Image:
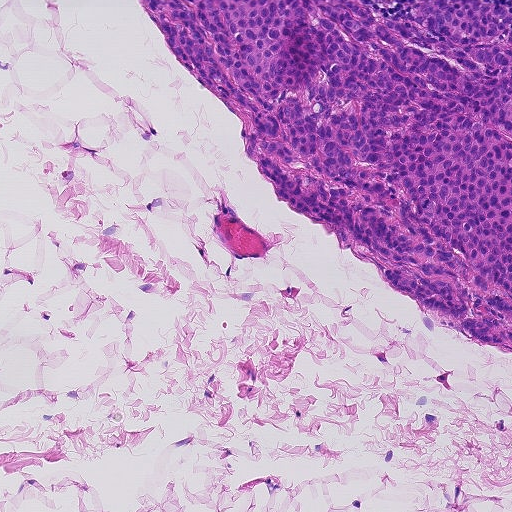
This is a crop of a whole-slide image: an H&E-stained breast-cancer sentinel lymph node section at roughly 10× magnification (the crop spans about 0.46 mm).
Question:
Is any metastatic breast cancer visible in this crop?
Answer:
Yes.
One metastatic tumour region; its boundary, reduced to 14 corners and listed clockwise: (137, 0), (360, 0), (377, 18), (414, 3), (490, 0), (509, 10), (511, 0), (511, 351), (422, 317), (368, 262), (286, 209), (240, 146), (230, 110), (180, 64).
The annotated tumour makes up about 30% of the crop.